Image:
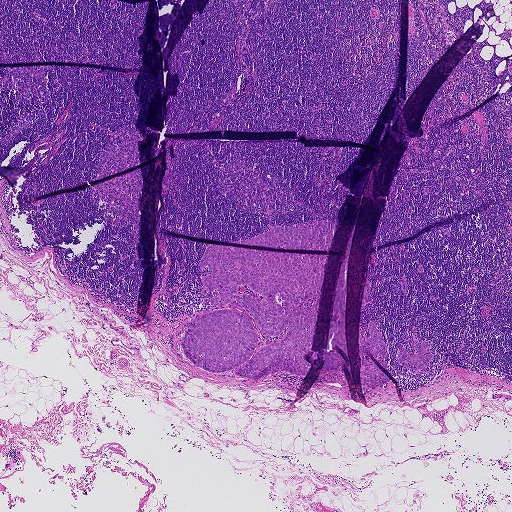
A 1.9-mm field of an H&E-stained sentinel lymph node from a breast-cancer patient (whole-slide image), shown at about 2.5×.
Question:
Describe where the metastatic carcinoma lies in this crop.
Answer:
Boundaries of four metastatic tumour regions, simplified and listed clockwise, largest first: region 1: (207, 246), (326, 256), (310, 347), (303, 356), (310, 364), (304, 374), (234, 374), (253, 354), (216, 372), (190, 362), (182, 339), (200, 316), (240, 312), (257, 334), (255, 350), (282, 339), (287, 328), (268, 335), (248, 310), (209, 300), (222, 290), (203, 285), (213, 271), (199, 266); region 2: (321, 220), (336, 223), (328, 250), (250, 245), (234, 242), (255, 236), (278, 225), (286, 227), (300, 223), (312, 227); region 3: (372, 319), (381, 333), (387, 348), (385, 356), (380, 357), (387, 362), (390, 372), (372, 351), (364, 349), (364, 352), (390, 380), (378, 387), (370, 387), (366, 387), (361, 380), (359, 355), (359, 327), (363, 328), (366, 336), (370, 337), (368, 334), (368, 325), (369, 321); region 4: (413, 339), (420, 343), (427, 341), (430, 345), (426, 350), (432, 354), (425, 368), (414, 369), (406, 368), (397, 364), (396, 360), (402, 346), (407, 351), (408, 354), (416, 354), (419, 347), (417, 349), (413, 349), (410, 346).
The annotated tumour makes up about 5% of the crop.